Image:
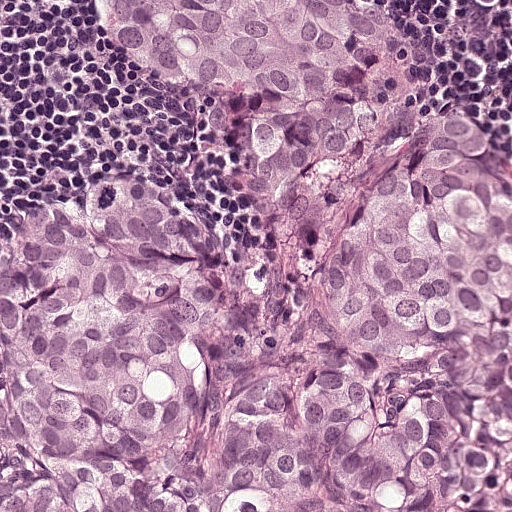
Lymph node section stained with H&E, from a whole-slide image of a breast-cancer sentinel node. Magnification about 20×, about 0.25 mm across the frame.
Question:
Where is the metastatic tumour in this field?
Answer:
The outlined metastatic tumour's edge, as a closed clockwise path of 19 points: (79, 0), (511, 0), (511, 37), (443, 26), (423, 50), (440, 90), (504, 150), (511, 511), (0, 511), (6, 228), (88, 183), (179, 188), (220, 210), (268, 274), (250, 178), (256, 131), (213, 122), (140, 76), (90, 28).
About 85% of the image area is annotated as tumour.